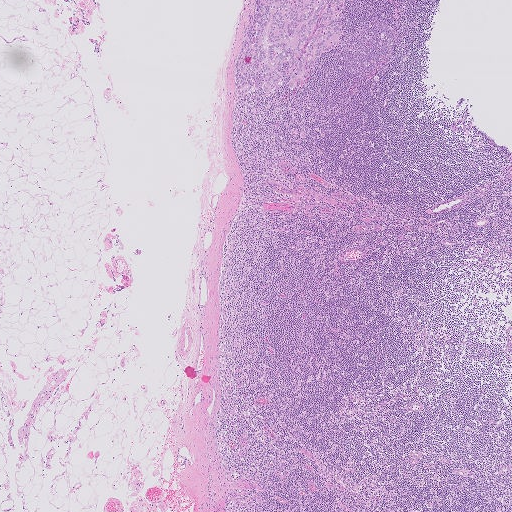
H&E-stained section of a sentinel lymph node (breast cancer), from a whole-slide image, viewed at about 2.5×: the field is about 2.0 mm across.
The outlined metastatic tumour's edge, as a closed clockwise path of 17 points: (347, 0), (343, 18), (351, 23), (343, 26), (337, 49), (326, 54), (300, 89), (281, 87), (268, 94), (263, 92), (265, 82), (258, 75), (246, 94), (237, 97), (233, 87), (234, 62), (252, 2).
About 5% of this field is tumour.